Image:
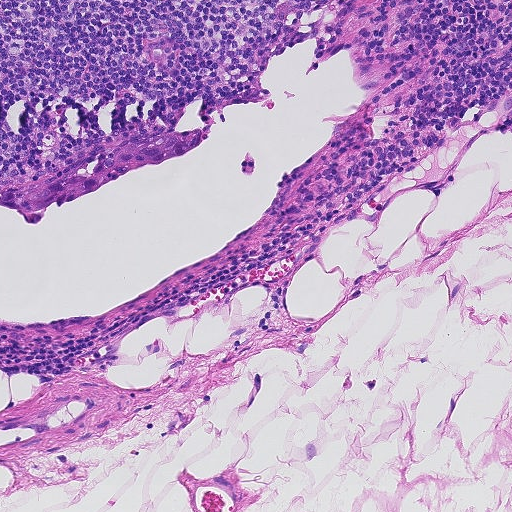
This is a crop of a whole-slide image: an H&E-stained breast-cancer sentinel lymph node section at roughly 10× magnification (the crop spans about 0.46 mm).
Question:
Describe where the metastatic carcinoma lies in this crop.
Answer:
One metastatic tumour region; its boundary, reduced to 16 corners and listed clockwise: (193, 129), (205, 130), (192, 148), (181, 154), (131, 168), (101, 190), (53, 204), (38, 223), (25, 222), (13, 209), (0, 206), (0, 190), (47, 184), (80, 167), (114, 156), (146, 140).
Tumour covers under 5% of the frame.